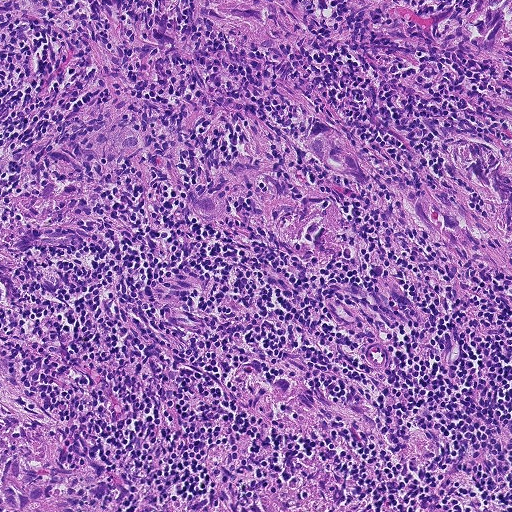
This is a crop of a whole-slide image: an H&E-stained breast-cancer sentinel lymph node section at roughly 10× magnification (the crop spans about 0.46 mm).
Two metastatic tumour regions, each outlined as a closed clockwise path in crop pixels (x, y), largest first: region 1: (0, 0), (511, 0), (511, 281), (289, 146), (464, 332), (466, 370), (423, 364), (407, 325), (400, 361), (365, 366), (298, 254), (226, 239), (161, 173), (176, 242), (248, 298), (259, 340), (392, 430), (416, 424), (436, 468), (393, 466), (340, 428), (314, 448), (346, 511), (175, 511), (210, 484), (214, 442), (254, 431), (231, 392), (242, 352), (183, 330), (151, 300), (167, 268), (92, 224), (119, 256), (26, 249), (20, 304), (0, 304); region 2: (0, 350), (10, 362), (24, 402), (47, 411), (73, 448), (91, 459), (107, 476), (109, 497), (104, 511), (0, 511).
About 65% of the image area is annotated as tumour.